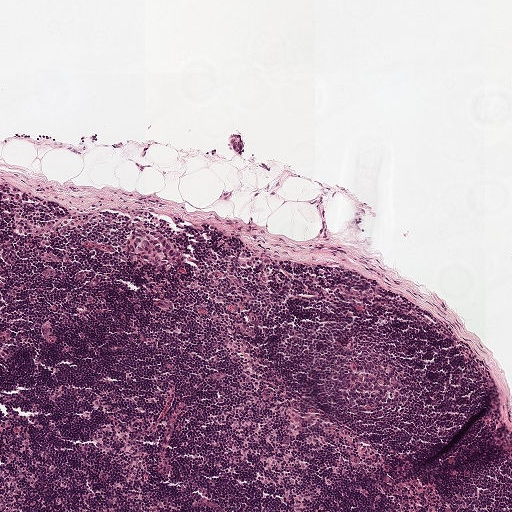
H&E-stained section of a sentinel lymph node (breast cancer), from a whole-slide image, viewed at about 5×: the field is about 1 mm across.
Question: Outline the metastatic carcinoma in this image, as closed paths of (x, y) pixel coordinates.
Answer: Tumour region outline (a closed clockwise path, crop pixels): (154, 228), (170, 236), (179, 246), (187, 259), (185, 265), (170, 271), (162, 271), (135, 247), (133, 240), (137, 230).
Tumour covers under 5% of the frame.